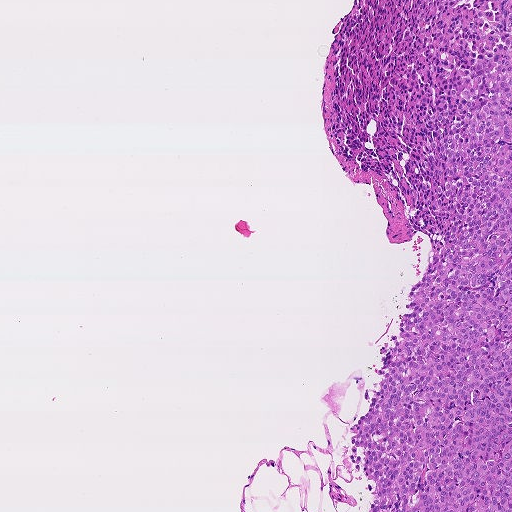
A 0.93-mm field of an H&E-stained sentinel lymph node from a breast-cancer patient (whole-slide image), shown at about 5×.
Question: Does this lymph node field contain metastatic tumour?
Answer: Yes.
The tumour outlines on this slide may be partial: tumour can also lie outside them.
The outlined metastatic tumour's edge, as a closed clockwise path of 15 points: (511, 0), (511, 511), (369, 511), (374, 480), (350, 458), (366, 388), (371, 397), (383, 377), (380, 349), (402, 339), (432, 247), (387, 181), (339, 144), (340, 36), (356, 4).
About 25% of the image area is annotated as tumour.